Lymph node section stained with H&E, from a whole-slide image of a breast-cancer sentinel node. Magnification about 20×, about 0.25 mm across the frame.
Image:
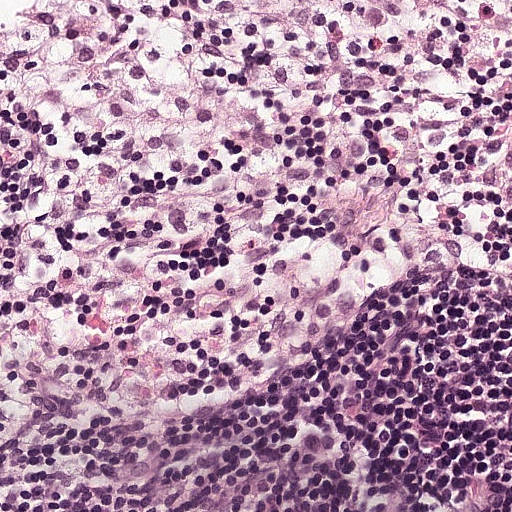
Question:
Does this lymph node field contain metastatic tumour?
Answer:
No, this field holds no outlined metastasis.